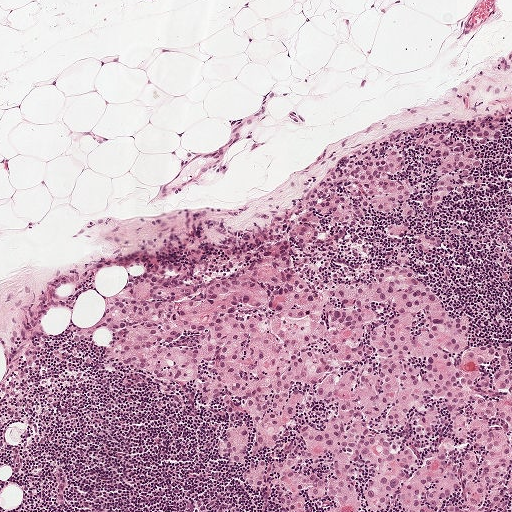
A 1-mm field of an H&E-stained sentinel lymph node from a breast-cancer patient (whole-slide image), shown at about 5×.
Metastatic tumour is annotated in this field.
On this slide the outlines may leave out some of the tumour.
Boundaries of six metastatic tumour regions, simplified and listed clockwise, largest first: region 1: (330, 194), (354, 198), (372, 227), (329, 215), (293, 266), (317, 289), (405, 251), (467, 315), (464, 350), (508, 342), (511, 511), (289, 511), (244, 482), (259, 455), (220, 456), (246, 408), (116, 364), (109, 328), (72, 340), (102, 295), (144, 272), (222, 277); region 2: (436, 131), (452, 134), (470, 144), (482, 160), (479, 169), (471, 169), (470, 174), (482, 180), (479, 190), (466, 185), (461, 194), (450, 193), (438, 210), (430, 214), (420, 206), (420, 199), (437, 180), (437, 162), (422, 163), (423, 157), (433, 146), (424, 148), (419, 142), (422, 137); region 3: (388, 149), (402, 149), (406, 159), (406, 168), (388, 177), (391, 180), (406, 179), (407, 184), (416, 189), (408, 202), (416, 212), (410, 217), (404, 217), (401, 214), (403, 203), (389, 215), (374, 210), (370, 203), (366, 210), (362, 208), (359, 204), (361, 199), (366, 199), (366, 185), (355, 180), (348, 171), (363, 163), (362, 157), (370, 153), (374, 158), (383, 157); region 4: (492, 123), (502, 130), (502, 140), (480, 144), (466, 136), (467, 130), (477, 125), (484, 126); region 5: (432, 231), (440, 236), (443, 247), (435, 252), (426, 254), (416, 249), (414, 241), (418, 234); region 6: (408, 221), (412, 228), (405, 238), (398, 238), (391, 237), (386, 232), (384, 226), (399, 225).
The annotated tumour makes up about 30% of the crop.